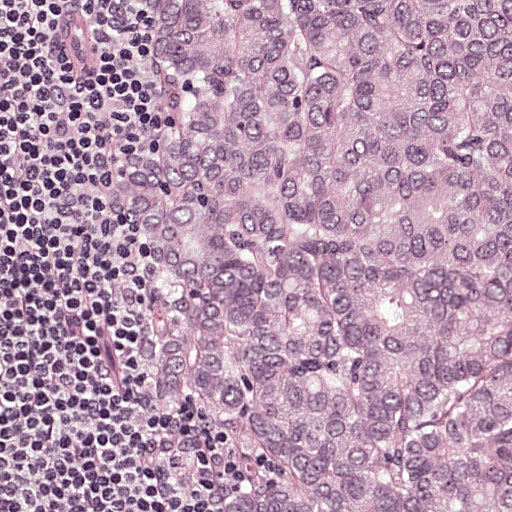
Lymph node section stained with H&E, from a whole-slide image of a breast-cancer sentinel node. Magnification about 20×, about 0.25 mm across the frame.
The outlined metastatic tumour's edge, as a closed clockwise path of 6 points: (102, 0), (511, 0), (511, 511), (181, 511), (126, 398), (102, 316).
Tumour covers about 75% of the frame.